This is a crop of a whole-slide image: an H&E-stained breast-cancer sentinel lymph node section at roughly 10× magnification (the crop spans about 0.5 mm).
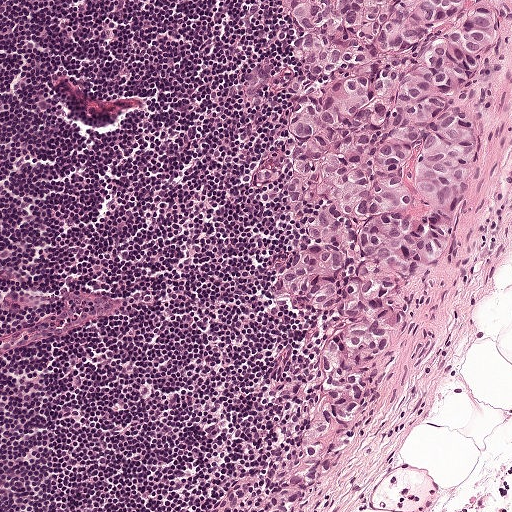
Tumour region outline (a closed clockwise path, crop pixels): (300, 0), (511, 0), (494, 102), (458, 203), (399, 302), (380, 388), (344, 464), (303, 511), (260, 511), (332, 338), (285, 292), (294, 213), (254, 174), (289, 136), (282, 120), (300, 47), (293, 10).
Tumour covers about 25% of the frame.